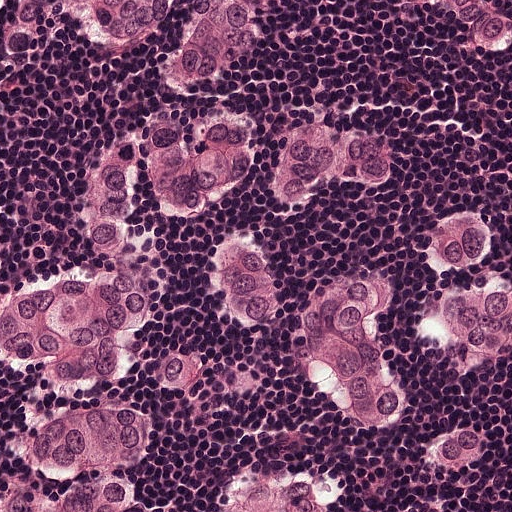
Lymph node section stained with H&E, from a whole-slide image of a breast-cancer sentinel node. Magnification about 20×, about 0.25 mm across the frame.
Four metastatic tumour regions, each outlined as a closed clockwise path in crop pixels (x, y), largest first: region 1: (0, 0), (291, 0), (218, 50), (229, 96), (370, 108), (400, 168), (148, 227), (148, 344), (229, 220), (270, 229), (305, 307), (410, 222), (492, 234), (511, 335), (486, 370), (448, 379), (386, 348), (396, 427), (276, 376), (227, 379), (157, 420), (140, 474), (158, 510), (0, 511); region 2: (470, 426), (480, 432), (480, 462), (470, 490), (442, 511), (401, 511), (401, 500), (392, 482), (392, 458), (414, 429); region 3: (224, 460), (244, 460), (250, 464), (300, 470), (312, 477), (333, 511), (214, 511), (214, 486); region 4: (376, 0), (511, 0), (511, 59), (484, 42), (460, 31), (418, 14), (392, 7), (388, 3), (377, 3).
About 65% of the image area is annotated as tumour.